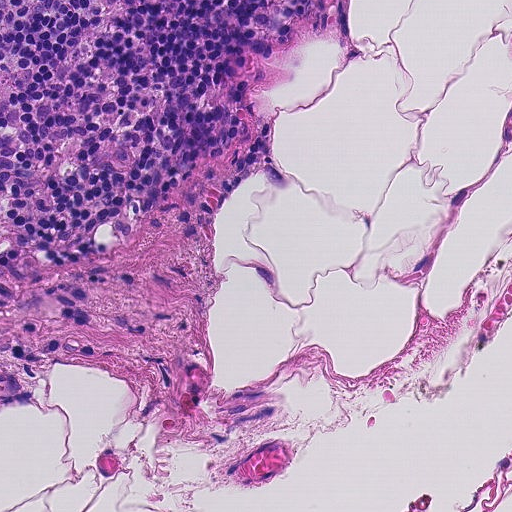
Lymph node section stained with H&E, from a whole-slide image of a breast-cancer sentinel node. Magnification about 20×, about 0.23 mm across the frame.
Question: Is any metastatic breast cancer visible in this crop?
Answer: No. No metastatic tumour is outlined in this field.